Image:
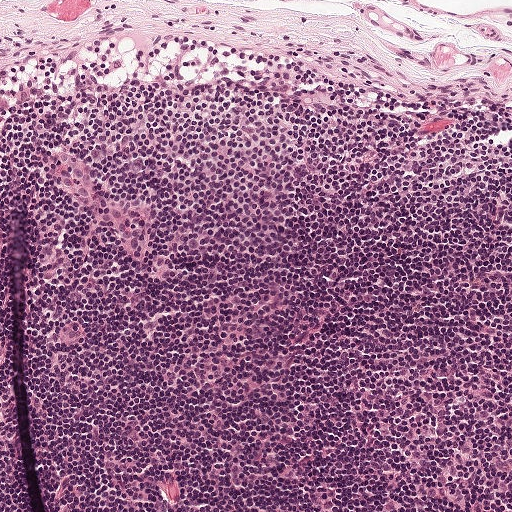
A 0.5-mm field of an H&E-stained sentinel lymph node from a breast-cancer patient (whole-slide image), shown at about 10×.
Question:
Is any metastatic breast cancer visible in this crop?
Answer:
No. No metastatic tumour is outlined in this field.